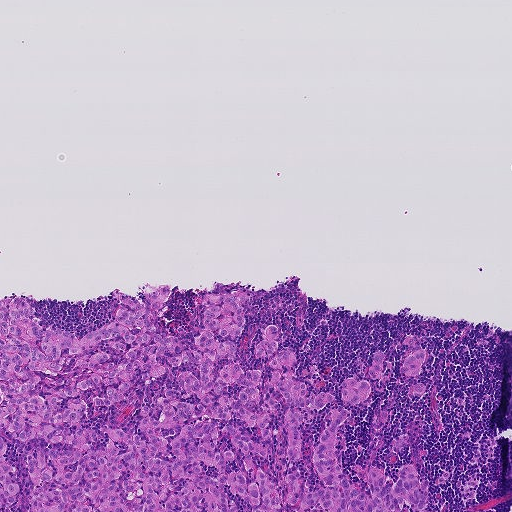
This is a crop of a whole-slide image: an H&E-stained breast-cancer sentinel lymph node section at roughly 5× magnification (the crop spans about 0.93 mm).
Metastatic tumour is annotated in this field.
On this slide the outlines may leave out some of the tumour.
Outlines of two tumour regions, largest first (closed clockwise paths, crop pixels): region 1: (170, 286), (159, 329), (192, 355), (200, 300), (244, 291), (242, 371), (265, 391), (270, 324), (298, 357), (283, 372), (334, 396), (301, 411), (305, 492), (342, 381), (384, 351), (335, 441), (371, 499), (355, 468), (428, 478), (422, 511), (0, 511), (0, 298), (80, 338); region 2: (418, 351), (426, 353), (425, 362), (421, 365), (420, 373), (411, 375), (403, 375), (401, 368), (404, 360), (410, 354).
The annotated tumour makes up about 25% of the crop.